Question: 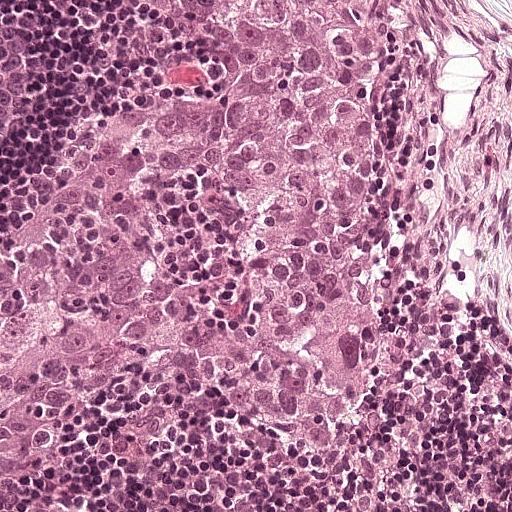
This is a crop of a whole-slide image: an H&E-stained breast-cancer sentinel lymph node section at roughly 20× magnification (the crop spans about 0.25 mm).
Estimate the proportion of this field that is metastatic tumour.

Choices:
 (A) about 5% or less
 (B) none: no tumour is outlined
 (C) about 25% to 45%
 (D) about 50% or more
 (E) about 10% to 20%

Answer: (D) about 50% or more
About 50% of the field is tumour.
Metastatic tumour outline, simplified to 19 points and listed clockwise in crop pixels (x, y): (162, 0), (391, 0), (391, 306), (410, 353), (406, 378), (376, 423), (321, 446), (287, 446), (154, 353), (110, 382), (92, 416), (0, 511), (0, 318), (22, 290), (32, 234), (98, 132), (144, 106), (226, 88), (212, 40).